Lymph node section stained with H&E, from a whole-slide image of a breast-cancer sentinel node. Magnification about 10×, about 0.5 mm across the frame.
Question: 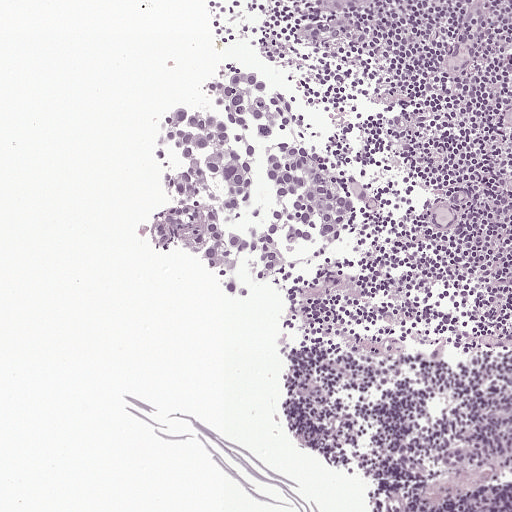
About how much of this crop is taken up by metastatic carcinoma?

Choices:
 (A) none: no tumour is outlined
 (B) about 50% or more
 (C) about 10% to 20%
 (D) about 5% or less
 (E) about 25% to 45%

Answer: (C) about 10% to 20%
About 15% of the field is tumour.
One metastatic tumour region; its boundary, reduced to 15 corners and listed clockwise: (232, 68), (270, 85), (353, 204), (354, 227), (326, 262), (251, 301), (209, 290), (192, 276), (185, 254), (142, 246), (154, 202), (153, 136), (162, 114), (199, 95), (209, 77).